A 0.93-mm field of an H&E-stained sentinel lymph node from a breast-cancer patient (whole-slide image), shown at about 5×.
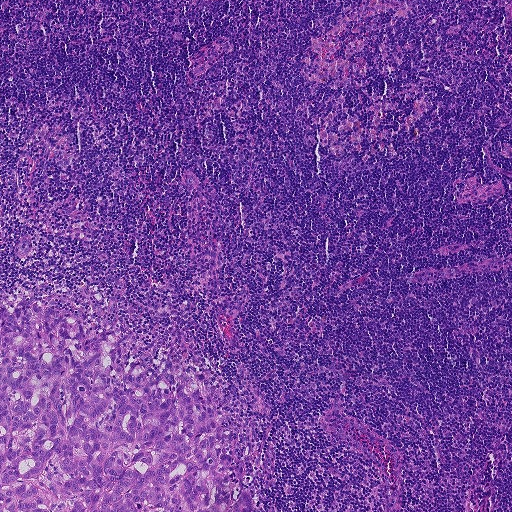
Tumour region outline (a closed clockwise path, crop pixels): (0, 300), (10, 312), (28, 300), (92, 331), (116, 332), (130, 360), (150, 370), (167, 360), (223, 377), (231, 403), (220, 423), (252, 478), (252, 507), (0, 511).
Tumour covers about 15% of the frame.